Question: 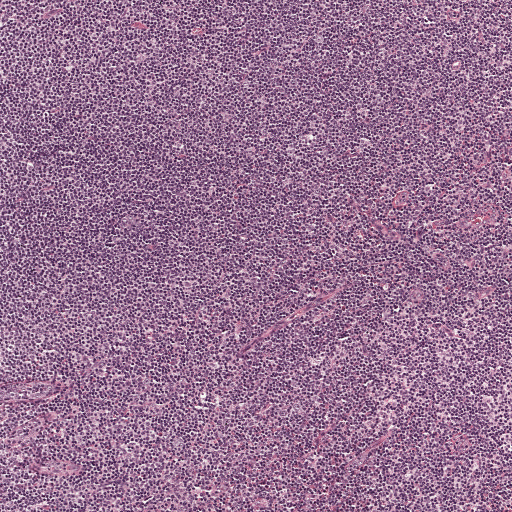
About what magnification does this crop show?

Choices:
 (A) about 40×
 (B) about 5×
 (C) about 20×
 (D) about 10×
 (E) about 2.5×

Answer: (B) about 5×
This is a crop of a whole-slide image: an H&E-stained breast-cancer sentinel lymph node section at roughly 5× magnification (the crop spans about 1 mm).